H&E-stained section of a sentinel lymph node (breast cancer), from a whole-slide image, viewed at about 20×: the field is about 0.25 mm across.
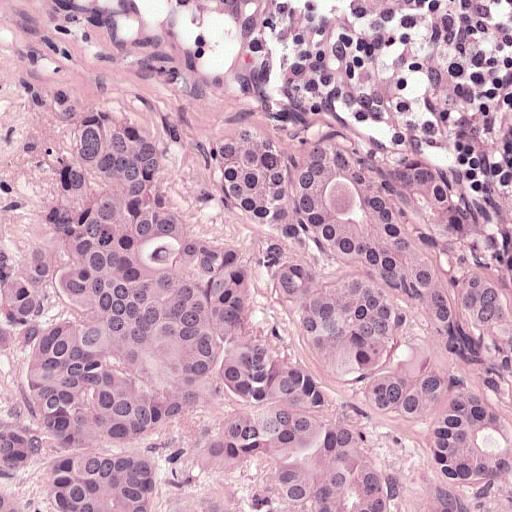
Two metastatic tumour regions, each outlined as a closed clockwise path in crop pixels (x, y), largest first: region 1: (90, 106), (148, 134), (158, 178), (192, 230), (242, 244), (268, 343), (330, 390), (399, 469), (390, 511), (290, 505), (267, 458), (220, 476), (205, 470), (196, 459), (205, 438), (256, 401), (216, 374), (204, 401), (120, 452), (154, 466), (151, 511), (49, 511), (44, 474), (76, 454), (60, 450), (20, 470), (20, 511), (0, 511), (0, 440), (36, 419), (28, 364), (0, 355), (0, 248), (67, 303), (56, 259), (85, 206), (58, 172); region 2: (250, 120), (316, 124), (448, 176), (511, 316), (511, 462), (484, 511), (437, 511), (426, 425), (376, 417), (311, 358), (257, 227), (214, 170), (217, 134).
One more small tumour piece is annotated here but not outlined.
About 55% of the image area is annotated as tumour.